Question: 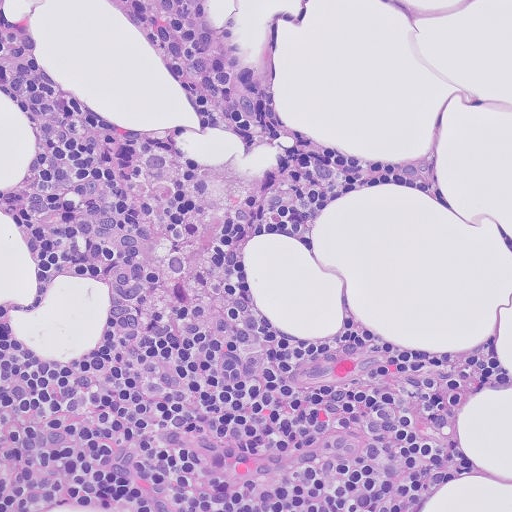
Which magnification is this H&E lymph node field most likely shown at?

Choices:
 (A) about 2.5×
 (B) about 20×
 (C) about 40×
 (D) about 5×
 (E) about 10×

Answer: (B) about 20×
A 0.26-mm field of an H&E-stained sentinel lymph node from a breast-cancer patient (whole-slide image), shown at about 20×.